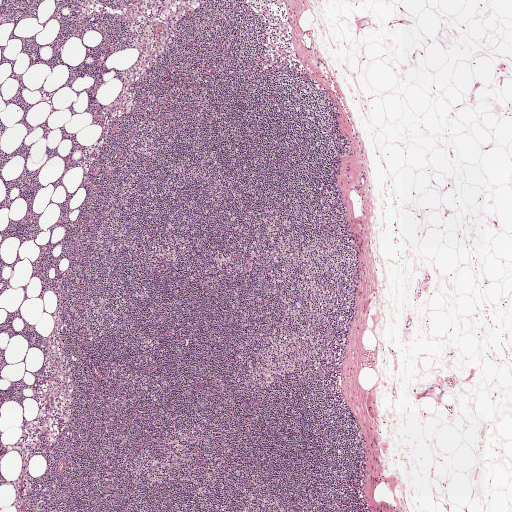
This is a crop of a whole-slide image: an H&E-stained breast-cancer sentinel lymph node section at roughly 2.5× magnification (the crop spans about 2.0 mm).